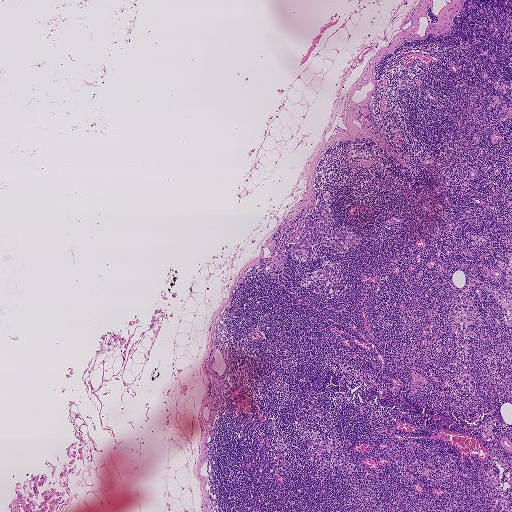
A 1.9-mm field of an H&E-stained sentinel lymph node from a breast-cancer patient (whole-slide image), shown at about 2.5×.
Question: Where is the metastatic tumour in this field? Give each region's outline as (x, y) pixel points.
Answer: Tumour region outline (a closed clockwise path, crop pixels): (325, 201), (334, 210), (332, 215), (338, 218), (330, 226), (351, 227), (361, 238), (360, 243), (357, 248), (350, 247), (341, 254), (321, 245), (316, 259), (306, 262), (293, 260), (291, 244), (297, 245), (302, 232), (320, 220), (315, 215).
The annotated tumour makes up under 5% of the crop.